Image:
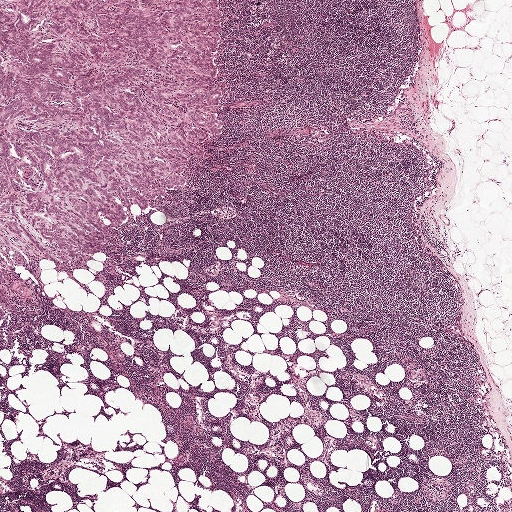
Lymph node section stained with H&E, from a whole-slide image of a breast-cancer sentinel node. Magnification about 2.5×, about 2.0 mm across the frame.
Question:
Which parts of this field are metastatic tumour?
Answer:
The outlined metastatic tumour's edge, as a closed clockwise path of 13 points: (0, 0), (224, 0), (221, 78), (231, 132), (195, 162), (185, 193), (156, 211), (134, 211), (88, 266), (43, 262), (12, 274), (10, 318), (1, 331).
The annotated tumour makes up about 20% of the crop.